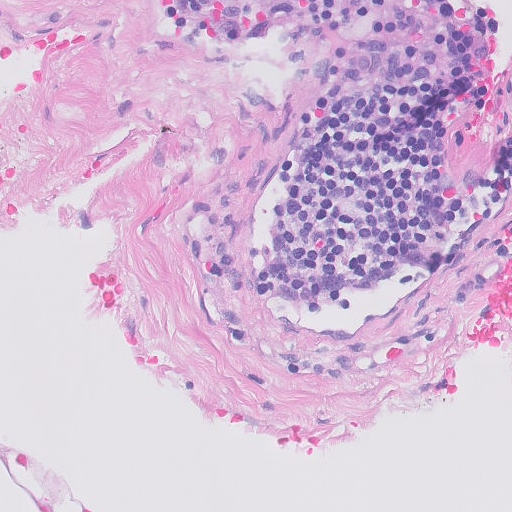
This is a crop of a whole-slide image: an H&E-stained breast-cancer sentinel lymph node section at roughly 20× magnification (the crop spans about 0.26 mm).